Question: 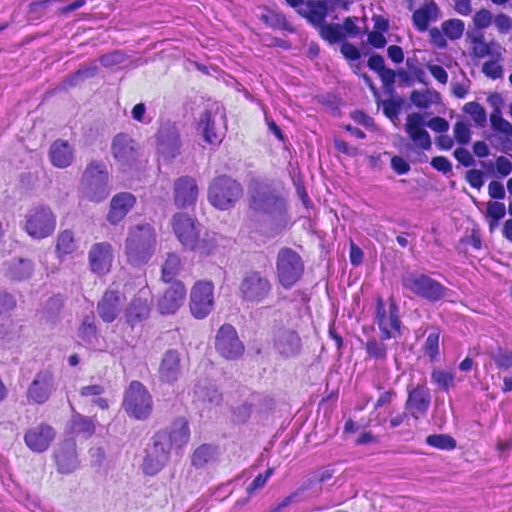
Which magnification is this H&E lymph node field most likely shown at?

Choices:
 (A) about 40×
 (B) about 10×
 (C) about 2.5×
 (D) about 5×
 (E) about 20×

Answer: (A) about 40×
H&E-stained section of a sentinel lymph node (breast cancer), from a whole-slide image, viewed at about 40×: the field is about 0.12 mm across.
This field holds annotated metastatic tumour.
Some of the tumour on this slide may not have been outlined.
Tumour region outline (a closed clockwise path, crop pixels): (171, 63), (232, 85), (306, 187), (328, 248), (336, 373), (252, 469), (189, 511), (47, 511), (26, 500), (0, 451), (0, 135), (51, 90), (109, 67).
About 50% of the image area is annotated as tumour.